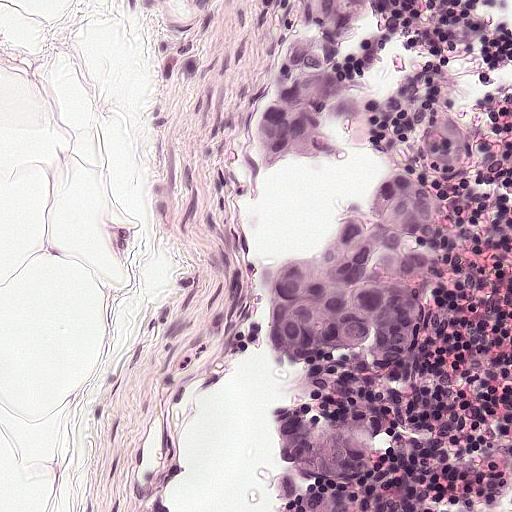
A 0.25-mm field of an H&E-stained sentinel lymph node from a breast-cancer patient (whole-slide image), shown at about 20×.
Boundaries of three metastatic tumour regions, simplified and listed clockwise, largest first: region 1: (405, 174), (430, 190), (433, 258), (426, 284), (426, 346), (404, 356), (388, 375), (374, 374), (362, 350), (312, 370), (288, 370), (255, 357), (260, 311), (276, 270), (318, 244), (362, 187); region 2: (396, 0), (392, 7), (366, 8), (356, 16), (332, 64), (331, 98), (322, 112), (338, 142), (328, 157), (308, 165), (266, 164), (247, 148), (247, 114), (262, 64), (289, 2); region 3: (280, 402), (334, 414), (360, 430), (374, 468), (368, 482), (354, 496), (351, 511), (284, 511), (264, 462), (264, 428), (270, 410).
About 20% of the image area is annotated as tumour.